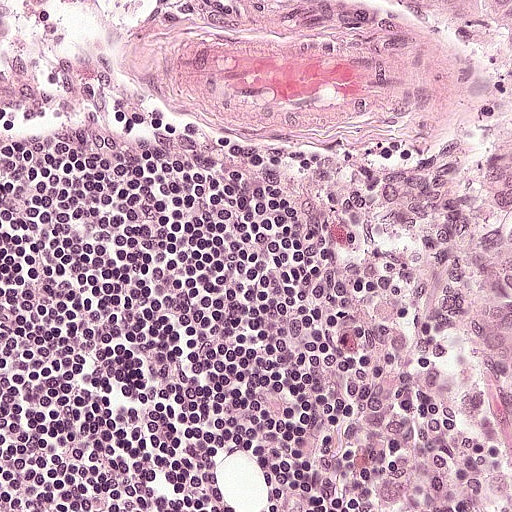
This is a crop of a whole-slide image: an H&E-stained breast-cancer sentinel lymph node section at roughly 20× magnification (the crop spans about 0.25 mm).
Question: Which parts of this field are metastatic tumour? Answer with the outline of each region, in pixels.
Answer: Metastatic tumour outline, simplified to 19 points and listed clockwise in crop pixels (x, y): (511, 0), (511, 511), (501, 511), (502, 422), (488, 409), (488, 387), (462, 344), (418, 298), (395, 228), (381, 216), (382, 204), (398, 188), (481, 159), (500, 116), (496, 66), (492, 51), (465, 32), (420, 22), (368, 1).
About 10% of this field is tumour.